Image:
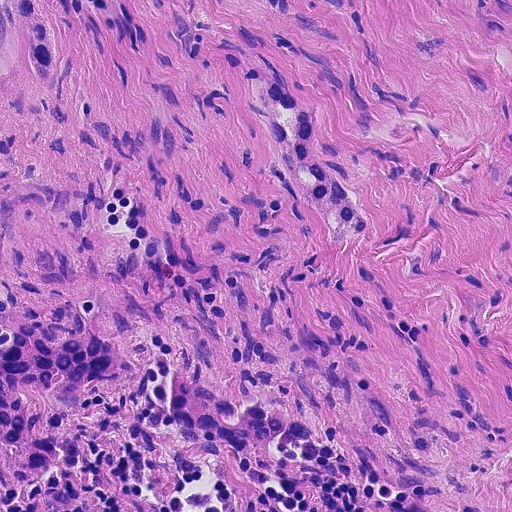
This is a crop of a whole-slide image: an H&E-stained breast-cancer sentinel lymph node section at roughly 20× magnification (the crop spans about 0.23 mm).
Question:
Outline the metastatic carcinoma in this image, as closed paths of (x, y) pixel coordinates.
Answer:
Outlines of three tumour regions, largest first (closed clockwise paths, crop pixels): region 1: (0, 276), (16, 292), (93, 308), (126, 334), (213, 366), (332, 430), (381, 478), (338, 483), (288, 474), (126, 408), (72, 410), (48, 434), (0, 443); region 2: (40, 0), (153, 0), (276, 65), (303, 86), (328, 150), (365, 206), (364, 238), (331, 216), (309, 191), (294, 160), (285, 128), (266, 100), (190, 58), (171, 30), (139, 22), (158, 40), (136, 42); region 3: (0, 0), (39, 0), (55, 50), (50, 83), (41, 83), (24, 54), (16, 19), (10, 72), (0, 71).
About 20% of the image area is annotated as tumour.